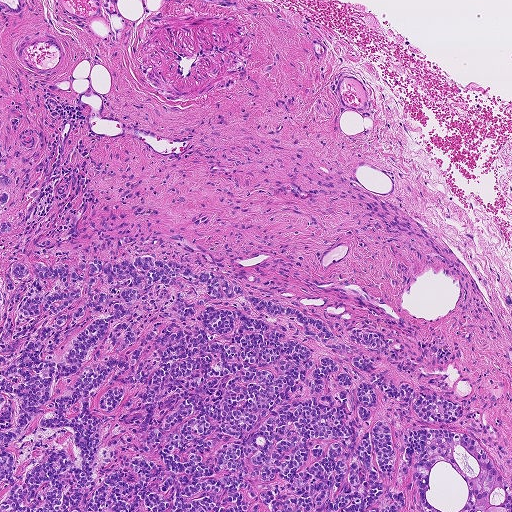
This is a crop of a whole-slide image: an H&E-stained breast-cancer sentinel lymph node section at roughly 5× magnification (the crop spans about 0.93 mm).
Metastatic tumour is annotated in this field.
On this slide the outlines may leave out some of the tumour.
Outlines of four tumour regions, largest first (closed clockwise paths, crop pixels): region 1: (153, 256), (322, 318), (346, 342), (353, 329), (376, 332), (387, 353), (375, 357), (379, 368), (462, 402), (464, 416), (446, 427), (482, 442), (511, 511), (0, 511), (0, 276), (3, 286), (18, 262); region 2: (7, 220), (13, 224), (13, 231), (6, 234), (0, 234), (0, 221); region 3: (5, 191), (11, 196), (9, 203), (0, 207), (0, 193); region 4: (0, 171), (7, 175), (12, 180), (12, 182), (7, 186), (0, 184).
The annotated tumour makes up about 40% of the crop.